Question: 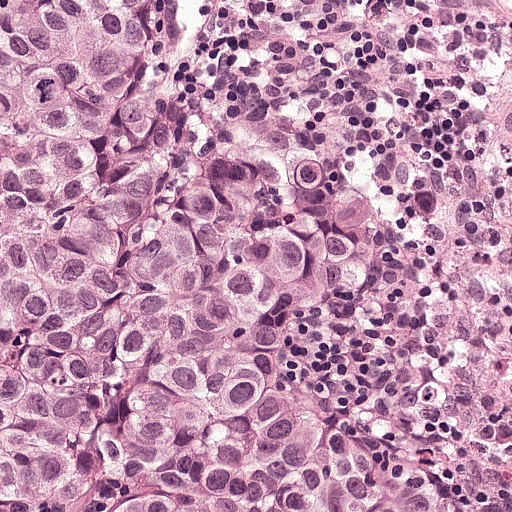
This is a crop of a whole-slide image: an H&E-stained breast-cancer sentinel lymph node section at roughly 20× magnification (the crop spans about 0.25 mm).
Estimate the proportion of this field that is metastatic tumour.

Choices:
 (A) about 25% to 45%
 (B) about 10% to 20%
 (C) about 50% or more
 (D) none: no tumour is outlined
 (E) about 5% or less

Answer: (C) about 50% or more
About 65% of the field is tumour.
The outlined metastatic tumour's edge, as a closed clockwise path of 14 points: (0, 0), (242, 0), (254, 20), (254, 25), (246, 14), (246, 66), (262, 107), (360, 186), (376, 236), (370, 370), (378, 416), (406, 473), (450, 511), (0, 511).